This is a crop of a whole-slide image: an H&E-stained breast-cancer sentinel lymph node section at roughly 20× magnification (the crop spans about 0.25 mm).
Question: 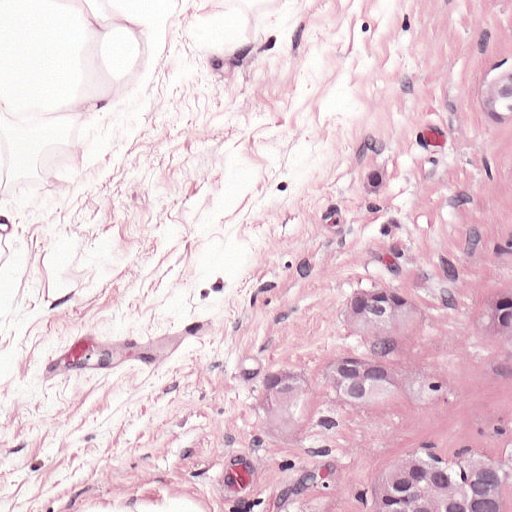
About how much of this crop is taken up by metastatic carcinoma?

Choices:
 (A) about 25% to 45%
 (B) about 10% to 20%
 (C) about 5% or less
 (D) none: no tumour is outlined
 (E) about 50% or more

Answer: (B) about 10% to 20%
Outlines of three tumour regions, largest first (closed clockwise paths, crop pixels): region 1: (511, 285), (511, 511), (352, 511), (364, 483), (417, 422), (478, 314); region 2: (364, 344), (407, 356), (394, 398), (339, 414), (316, 366); region 3: (511, 156), (511, 189), (493, 182).
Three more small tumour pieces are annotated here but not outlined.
About 10% of the field is tumour.